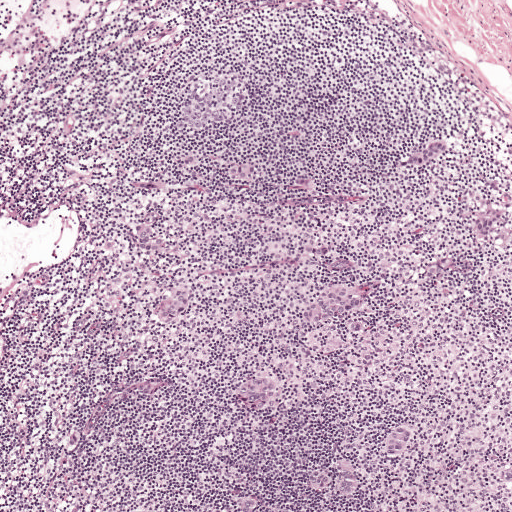
This is a crop of a whole-slide image: an H&E-stained breast-cancer sentinel lymph node section at roughly 5× magnification (the crop spans about 1 mm).
The eight largest tumour regions' boundaries, simplified and listed clockwise, largest first: region 1: (333, 282), (346, 282), (360, 286), (364, 284), (372, 290), (372, 302), (361, 309), (316, 326), (303, 326), (290, 322), (287, 310), (318, 285); region 2: (150, 210), (162, 214), (163, 231), (175, 242), (185, 239), (185, 252), (174, 258), (162, 259), (146, 258), (136, 249), (131, 236), (132, 225), (137, 215); region 3: (319, 466), (358, 472), (365, 483), (359, 496), (348, 501), (336, 501), (325, 499), (314, 493), (304, 484), (306, 470); region 4: (247, 372), (259, 373), (271, 376), (281, 383), (280, 396), (270, 405), (258, 409), (242, 408), (232, 404), (226, 389), (231, 377); region 5: (406, 418), (417, 422), (420, 434), (418, 445), (409, 458), (395, 464), (382, 463), (379, 450), (380, 436), (389, 425); region 6: (180, 281), (192, 286), (197, 300), (189, 310), (175, 320), (161, 323), (149, 315), (150, 303), (159, 292), (168, 284); region 7: (492, 208), (504, 210), (509, 216), (504, 227), (480, 240), (469, 239), (463, 226), (467, 215), (478, 210); region 8: (443, 138), (447, 151), (429, 168), (417, 173), (408, 166), (413, 156), (430, 141).
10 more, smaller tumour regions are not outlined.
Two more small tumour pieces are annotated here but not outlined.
Tumour covers about 5% of the frame.